Question: 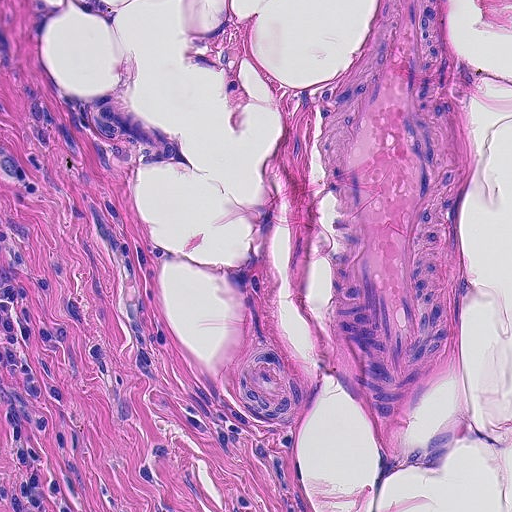
Which magnification is this H&E lymph node field most likely shown at?

Choices:
 (A) about 20×
 (B) about 2.5×
 (C) about 10×
 (D) about 5×
 (E) about 40×

Answer: (A) about 20×
This is a crop of a whole-slide image: an H&E-stained breast-cancer sentinel lymph node section at roughly 20× magnification (the crop spans about 0.23 mm).